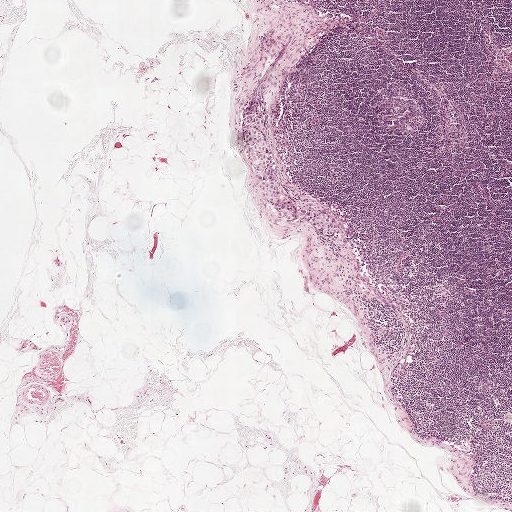
Lymph node section stained with H&E, from a whole-slide image of a breast-cancer sentinel node. Magnification about 2.5×, about 2.0 mm across the frame.
Metastatic tumour outline, simplified to 20 points and listed clockwise in crop pixels (x, y): (252, 100), (266, 102), (264, 107), (270, 116), (271, 155), (288, 193), (298, 206), (324, 213), (339, 224), (341, 233), (336, 240), (328, 240), (316, 228), (297, 224), (269, 212), (262, 205), (257, 179), (245, 163), (242, 140), (243, 114).
Tumour covers under 5% of the frame.